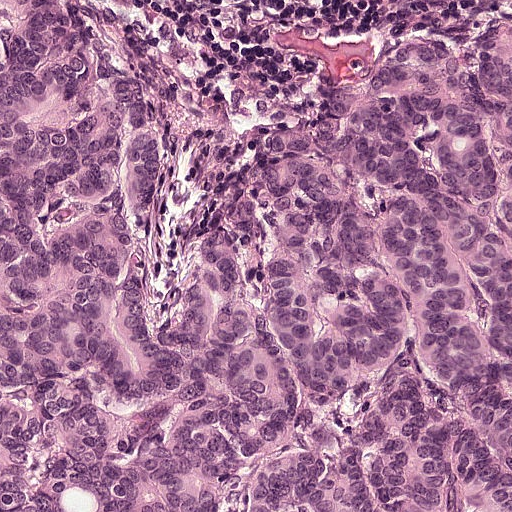
Lymph node section stained with H&E, from a whole-slide image of a breast-cancer sentinel node. Magnification about 20×, about 0.25 mm across the frame.
Question: Trace the edge of each tumour region in this crop, as (x, y) pixel points.
Answer: Metastatic tumour outline, simplified to 13 points and listed clockwise in crop pixels (x, y): (0, 0), (120, 0), (128, 12), (152, 88), (159, 248), (148, 314), (179, 210), (244, 105), (348, 66), (413, 12), (511, 0), (511, 511), (0, 511).
About 90% of this field is tumour.